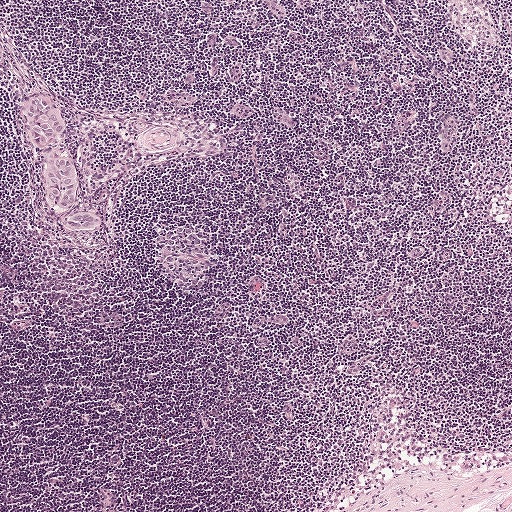
This is a crop of a whole-slide image: an H&E-stained breast-cancer sentinel lymph node section at roughly 5× magnification (the crop spans about 1 mm).
Question: Does this lymph node field contain metastatic tumour?
Answer: Yes.
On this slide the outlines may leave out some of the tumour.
The outlined metastatic tumour's edge, as a closed clockwise path of 21 points: (36, 93), (42, 94), (61, 111), (66, 130), (60, 141), (61, 152), (70, 156), (80, 179), (76, 205), (69, 212), (84, 210), (101, 217), (100, 223), (92, 227), (75, 229), (65, 226), (47, 204), (43, 174), (31, 132), (24, 119), (25, 104).
Under 5% of the image area is annotated as tumour.